Question: 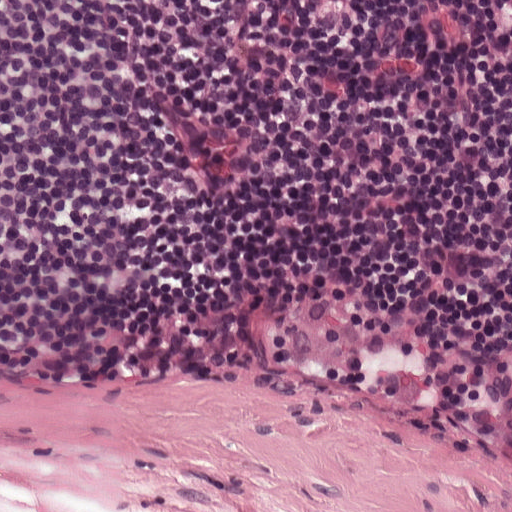
Which magnification is this H&E lymph node field most likely shown at?

Choices:
 (A) about 5×
 (B) about 20×
 (C) about 2.5×
 (D) about 10×
 (E) about 40×

Answer: (B) about 20×
A 0.25-mm field of an H&E-stained sentinel lymph node from a breast-cancer patient (whole-slide image), shown at about 20×.
Question: 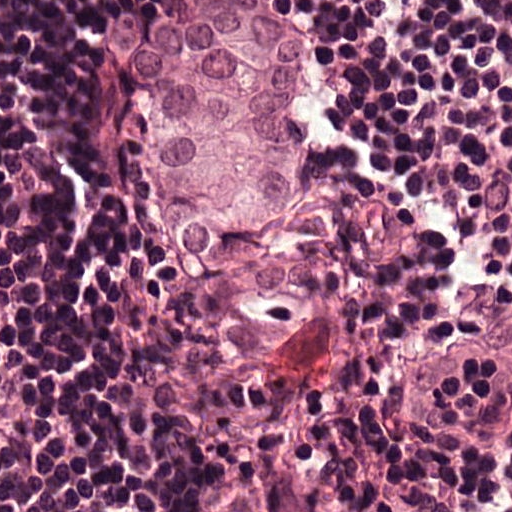
Which magnification is this H&E lymph node field most likely shown at?

Choices:
 (A) about 5×
 (B) about 40×
 (C) about 20×
 (D) about 10×
 (E) about 2.5×

Answer: (B) about 40×
This is a crop of a whole-slide image: an H&E-stained breast-cancer sentinel lymph node section at roughly 40× magnification (the crop spans about 0.12 mm).
The outlined metastatic tumour's edge, as a closed clockwise path of 10 points: (96, 0), (321, 5), (324, 67), (340, 92), (345, 133), (337, 199), (212, 279), (149, 255), (146, 149), (90, 52).
Tumour covers about 20% of the frame.
Question: 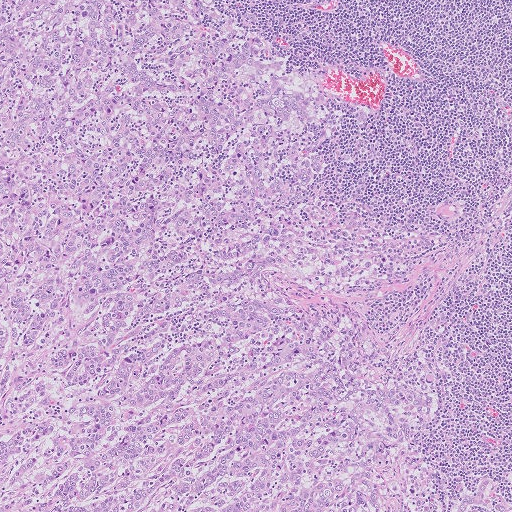
Which magnification is this H&E lymph node field most likely shown at?

Choices:
 (A) about 2.5×
 (B) about 5×
 (C) about 20×
 (D) about 10×
 (E) about 40×

Answer: (B) about 5×
This is a crop of a whole-slide image: an H&E-stained breast-cancer sentinel lymph node section at roughly 5× magnification (the crop spans about 1.0 mm).
The outlined metastatic tumour's edge, as a closed clockwise path of 13 points: (0, 0), (220, 0), (310, 58), (374, 213), (453, 236), (344, 289), (366, 320), (439, 369), (432, 419), (452, 454), (511, 451), (511, 511), (0, 511).
Tumour covers about 75% of the frame.
Question: 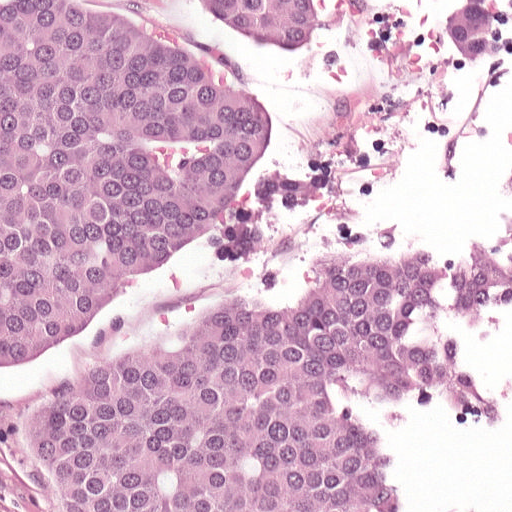
Which magnification is this H&E lymph node field most likely shown at?

Choices:
 (A) about 10×
 (B) about 2.5×
 (C) about 20×
 (D) about 40×
 (E) about 5×

Answer: (C) about 20×
Lymph node section stained with H&E, from a whole-slide image of a breast-cancer sentinel node. Magnification about 20×, about 0.25 mm across the frame.
Metastatic tumour outline, simplified to 20 points and listed clockwise in crop pixels (x, y): (0, 0), (511, 0), (494, 140), (464, 146), (465, 182), (442, 187), (433, 146), (365, 218), (400, 218), (451, 250), (466, 226), (492, 237), (511, 149), (511, 436), (407, 441), (441, 501), (511, 477), (511, 511), (51, 511), (2, 430).
Tumour covers about 95% of the frame.